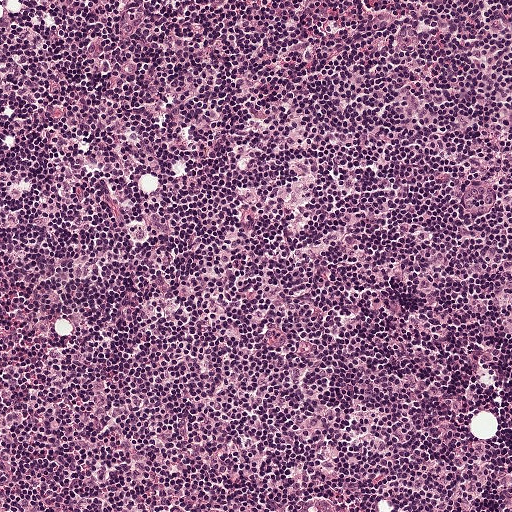
Lymph node section stained with H&E, from a whole-slide image of a breast-cancer sentinel node. Magnification about 10×, about 0.5 mm across the frame.
Question: Is there metastatic carcinoma in this field?
Answer: No. No metastatic tumour is outlined in this field.